H&E-stained section of a sentinel lymph node (breast cancer), from a whole-slide image, viewed at about 5×: the field is about 1 mm across.
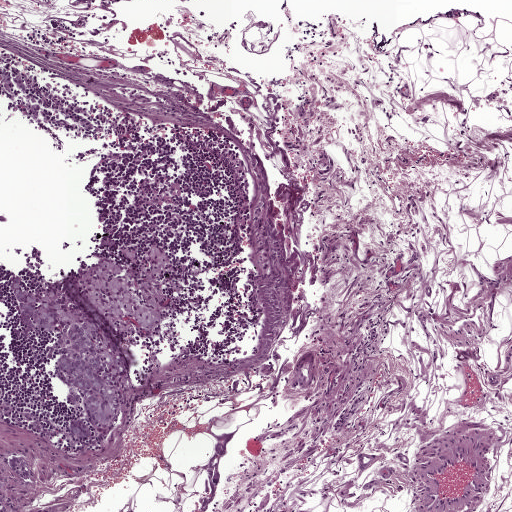
Six metastatic tumour regions, each outlined as a closed clockwise path in crop pixels (x, y), largest first: region 1: (142, 239), (155, 241), (174, 260), (176, 272), (164, 330), (153, 335), (137, 331), (124, 412), (111, 434), (101, 436), (87, 423), (82, 408), (69, 406), (61, 382), (51, 378), (53, 333), (18, 324), (9, 288), (17, 272), (32, 290), (41, 279); region 2: (21, 455), (33, 460), (36, 472), (35, 483), (23, 483), (15, 476), (9, 466), (10, 456); region 3: (10, 71), (14, 76), (20, 76), (24, 86), (23, 90), (16, 90), (16, 93), (8, 94), (3, 86), (2, 73); region 4: (131, 90), (149, 92), (158, 99), (148, 105), (126, 100); region 5: (76, 419), (83, 422), (89, 431), (88, 438), (80, 438), (71, 435), (69, 422); region 6: (25, 103), (41, 104), (43, 108), (38, 117), (31, 114), (29, 112).
About 5% of this field is tumour.